Question: 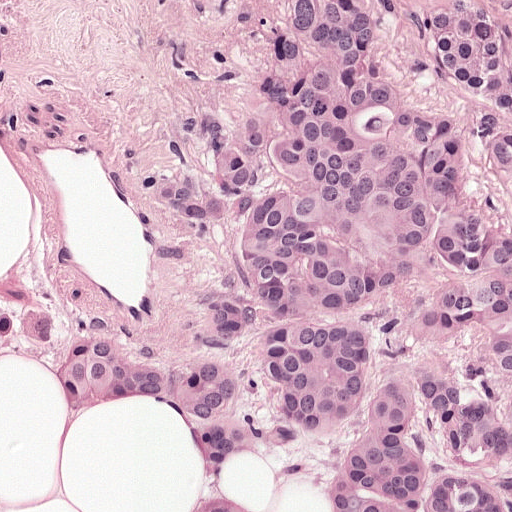
H&E-stained section of a sentinel lymph node (breast cancer), from a whole-slide image, viewed at about 20×: the field is about 0.25 mm across.
Roughly what share of this field is metastatic tumour?

Choices:
 (A) about 25% to 45%
 (B) about 5% or less
 (C) none: no tumour is outlined
 (D) about 50% or more
 (E) about 10% to 20%

Answer: (A) about 25% to 45%
About 45% of the field is tumour.
Outlines of three tumour regions, largest first (closed clockwise paths, crop pixels): region 1: (290, 0), (353, 0), (406, 100), (456, 114), (482, 213), (511, 232), (511, 374), (481, 328), (434, 346), (410, 329), (470, 271), (430, 244), (334, 322), (368, 336), (368, 375), (317, 430), (280, 417), (263, 382), (258, 344), (290, 324), (234, 340), (225, 492), (250, 511), (192, 511), (206, 420), (152, 400), (72, 420), (20, 314), (188, 355), (250, 289), (242, 234), (152, 182), (198, 169), (186, 134), (208, 111), (281, 173), (270, 129), (299, 76), (272, 42); region 2: (411, 375), (451, 380), (511, 419), (511, 511), (333, 511), (330, 482), (384, 386); region 3: (441, 0), (511, 0), (511, 199), (478, 132), (471, 97), (447, 71), (428, 40), (431, 4).